Question: 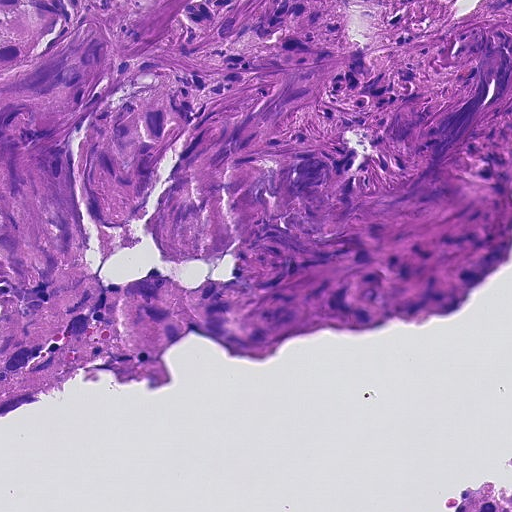
H&E-stained section of a sentinel lymph node (breast cancer), from a whole-slide image, viewed at about 20×: the field is about 0.23 mm across.
What fraction of the image area is metastatic tumour?

Choices:
 (A) about 50% or more
 (B) none: no tumour is outlined
 (C) about 25% to 45%
 (D) about 5% or less
 (E) about 10% to 20%

Answer: (A) about 50% or more
About 70% of the field is tumour.
Boundaries of two metastatic tumour regions, simplified and listed clockwise, largest first: region 1: (0, 0), (511, 0), (511, 258), (463, 307), (428, 325), (285, 343), (258, 363), (192, 332), (169, 362), (174, 380), (78, 387), (0, 427); region 2: (493, 480), (502, 494), (511, 489), (511, 511), (443, 511), (456, 486).